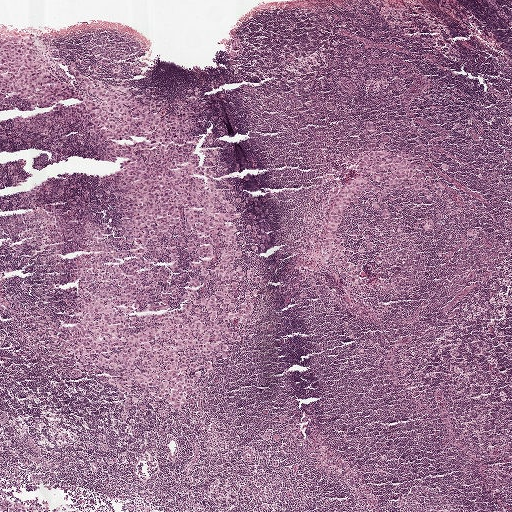
H&E-stained section of a sentinel lymph node (breast cancer), from a whole-slide image, viewed at about 2.5×: the field is about 2.0 mm across.
Metastatic tumour is annotated in this field.
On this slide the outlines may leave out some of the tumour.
Boundaries of three metastatic tumour regions, simplified and listed clockwise, largest first: region 1: (0, 26), (205, 128), (244, 206), (238, 241), (262, 284), (243, 343), (185, 421), (136, 390), (117, 396), (34, 353), (0, 300); region 2: (366, 147), (384, 148), (392, 153), (401, 150), (429, 166), (442, 199), (465, 223), (461, 230), (456, 224), (451, 229), (442, 222), (439, 233), (433, 230), (423, 235), (420, 225), (432, 220), (442, 208), (437, 200), (427, 206), (411, 193), (391, 208), (387, 224), (368, 212), (364, 215), (368, 234), (348, 220), (337, 223), (339, 230), (357, 236), (370, 248), (352, 263), (352, 266), (361, 264), (365, 300), (354, 296), (317, 256), (318, 234); region 3: (2, 501), (10, 503), (24, 507), (29, 509), (32, 511), (0, 511), (0, 503).
The annotated tumour makes up about 30% of the crop.